A 0.51-mm field of an H&E-stained sentinel lymph node from a breast-cancer patient (whole-slide image), shown at about 10×.
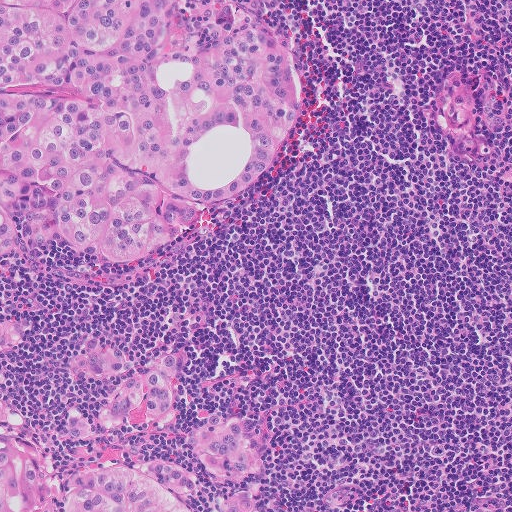
Outlines of three tumour regions, largest first (closed clockwise paths, crop pixels): region 1: (0, 0), (287, 0), (294, 87), (278, 142), (216, 235), (165, 272), (0, 261); region 2: (0, 300), (36, 345), (26, 402), (78, 382), (132, 346), (186, 362), (237, 387), (274, 430), (270, 511), (0, 511); region 3: (457, 72), (471, 85), (476, 108), (471, 142), (459, 143), (444, 135), (432, 114), (432, 86), (441, 74).
About 45% of this field is tumour.